Image:
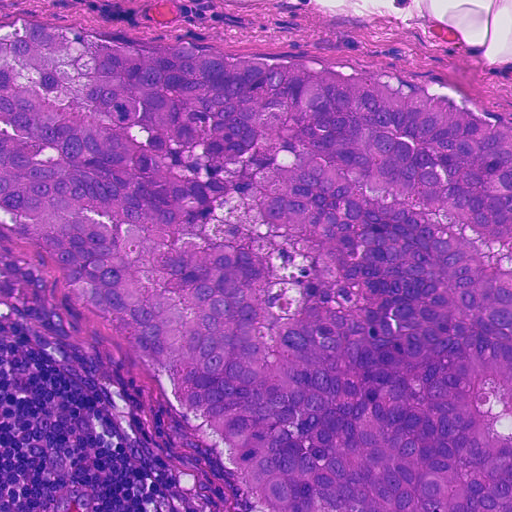
Lymph node section stained with H&E, from a whole-slide image of a breast-cancer sentinel node. Magnification about 20×, about 0.23 mm across the frame.
Question:
Which parts of this field are metastatic tumour?
Answer:
The outlined metastatic tumour's edge, as a closed clockwise path of 9 points: (24, 16), (157, 48), (312, 62), (511, 128), (511, 511), (250, 511), (131, 352), (0, 221), (0, 30).
About 75% of this field is tumour.